A 0.46-mm field of an H&E-stained sentinel lymph node from a breast-cancer patient (whole-slide image), shown at about 10×.
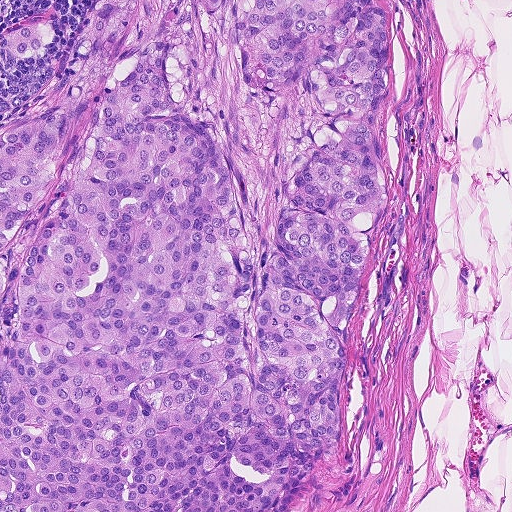
This field holds annotated metastatic tumour.
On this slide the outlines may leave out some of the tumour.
Metastatic tumour outline, simplified to 11 points and listed clockwise in crop pixels (x, y): (95, 0), (377, 0), (389, 217), (372, 232), (343, 337), (340, 452), (292, 511), (0, 511), (0, 99), (31, 102), (49, 86).
The annotated tumour makes up about 70% of the crop.